Lymph node section stained with H&E, from a whole-slide image of a breast-cancer sentinel node. Magnification about 40×, about 0.12 mm across the frame.
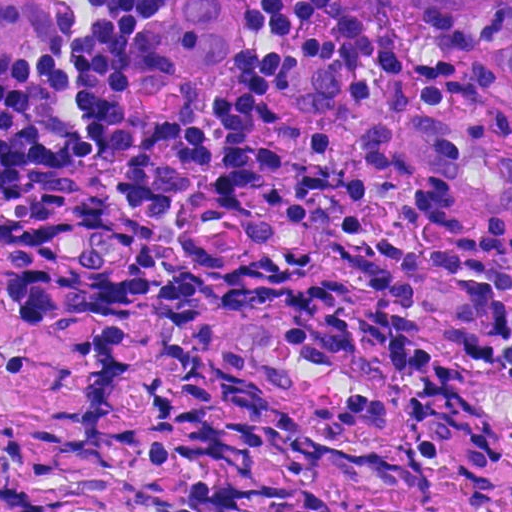
Three metastatic tumour regions, each outlined as a closed clockwise path in crop pixels (x, y), largest first: region 1: (394, 111), (430, 112), (511, 157), (511, 217), (486, 212), (456, 190), (423, 174), (400, 147); region 2: (418, 0), (511, 0), (511, 86), (500, 81), (476, 51), (444, 33), (420, 7); region 3: (0, 0), (36, 0), (46, 6), (63, 37), (41, 44), (0, 64).
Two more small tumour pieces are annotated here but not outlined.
About 10% of the image area is annotated as tumour.